Question: 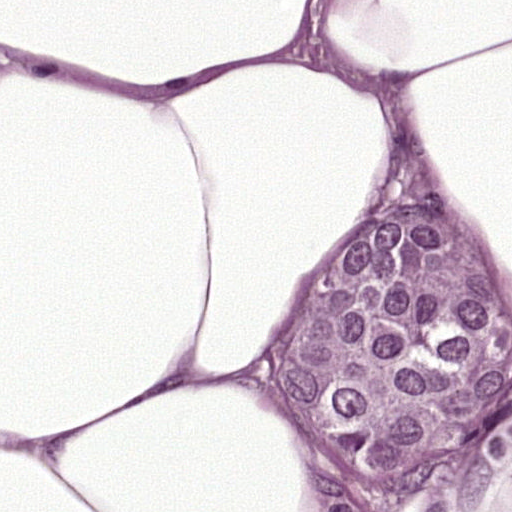
Lymph node section stained with H&E, from a whole-slide image of a breast-cancer sentinel node. Magnification about 40×, about 0.12 mm across the frame.
Roughly what share of this field is metastatic tumour?

Choices:
 (A) about 10% to 20%
 (B) about 5% or less
 (C) about 25% to 45%
 (D) none: no tumour is outlined
 (E) about 50% or more

Answer: (A) about 10% to 20%
About 20% of the field is tumour.
Metastatic tumour outline, simplified to 12 points and listed clockwise in crop pixels (x, y): (445, 212), (472, 237), (511, 327), (511, 385), (450, 456), (418, 473), (347, 460), (316, 441), (287, 374), (272, 304), (296, 277), (387, 217).